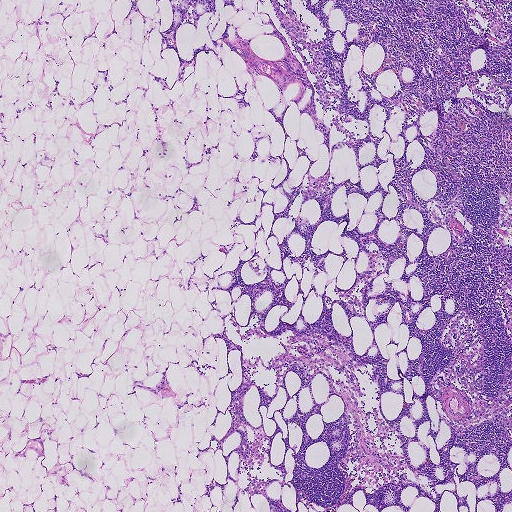
This is a crop of a whole-slide image: an H&E-stained breast-cancer sentinel lymph node section at roughly 2.5× magnification (the crop spans about 1.9 mm).
Question: Is there metastatic carcinoma in this field?
Answer: No: no metastatic tumour is outlined anywhere in this field.